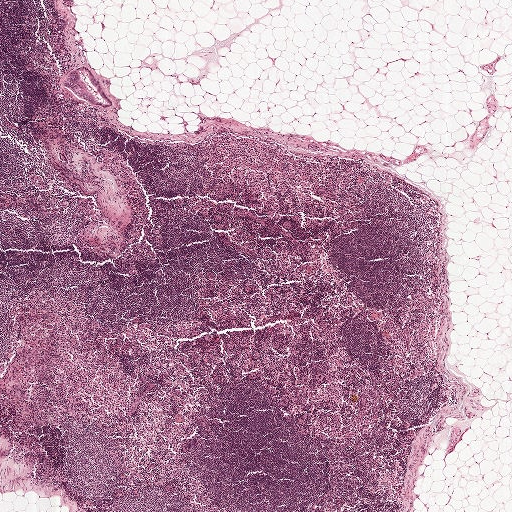
H&E-stained section of a sentinel lymph node (breast cancer), from a whole-slide image, viewed at about 2.5×: the field is about 2.0 mm across.
Question: Where is the metastatic tumour in this field? Give each region's outline as (x, y) pixel points.
Answer: The outlined metastatic tumour's edge, as a closed clockwise path of 11 points: (84, 66), (84, 71), (80, 74), (84, 88), (88, 94), (88, 100), (80, 100), (77, 95), (62, 85), (64, 79), (74, 70).
The annotated tumour makes up under 5% of the crop.